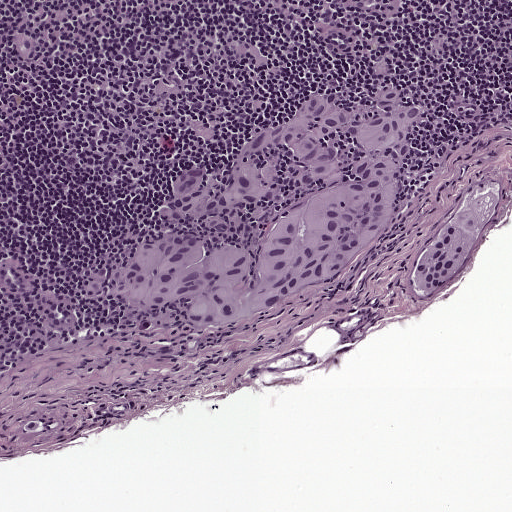
Lymph node section stained with H&E, from a whole-slide image of a breast-cancer sentinel node. Magnification about 10×, about 0.5 mm across the frame.
Boundaries of two metastatic tumour regions, simplified and listed clockwise, largest first: region 1: (394, 82), (402, 99), (428, 104), (407, 134), (412, 156), (402, 162), (393, 222), (352, 276), (290, 310), (222, 326), (178, 317), (178, 302), (155, 315), (90, 301), (76, 282), (120, 262), (181, 167), (204, 166), (204, 185), (223, 183), (246, 142), (324, 95), (370, 105); region 2: (488, 184), (495, 199), (474, 240), (469, 262), (453, 278), (434, 291), (411, 286), (413, 263), (427, 244), (444, 230), (459, 212), (473, 190).
Tumour covers about 20% of the frame.